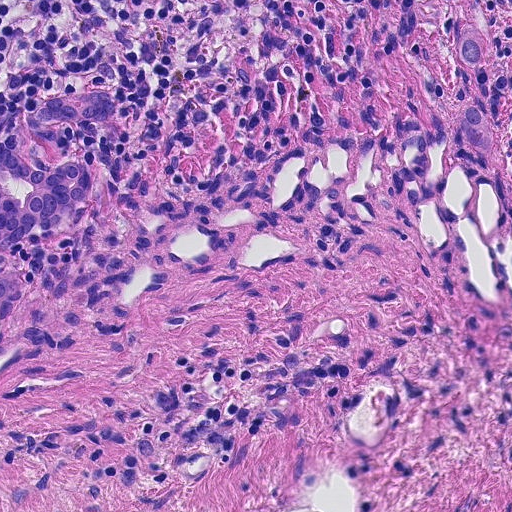
H&E-stained section of a sentinel lymph node (breast cancer), from a whole-slide image, viewed at about 20×: the field is about 0.23 mm across.
Question: Outline the metastatic carcinoma in this image, as closed paths of (x, y) pixel coordinates.
Answer: Tumour region outline (a closed clockwise path, crop pixels): (467, 23), (488, 46), (480, 72), (495, 154), (466, 138), (93, 173), (98, 196), (72, 232), (14, 251), (0, 249), (0, 136), (29, 104), (105, 89), (123, 108), (116, 124), (60, 131), (92, 170), (464, 134), (460, 112), (474, 86), (461, 62), (457, 34).
About 5% of this field is tumour.